H&E-stained section of a sentinel lymph node (breast cancer), from a whole-slide image, viewed at about 10×: the field is about 0.46 mm across.
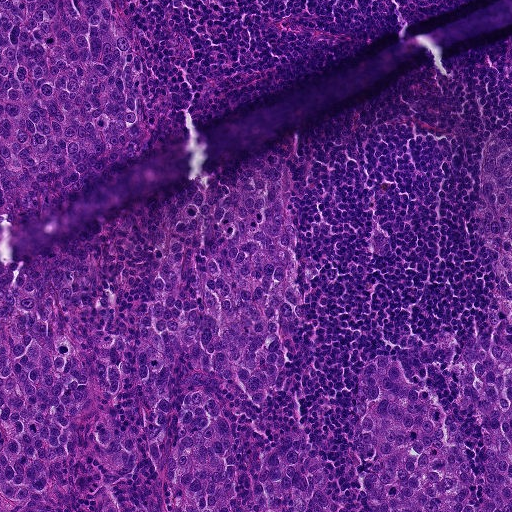
Question: Describe where the metastatic carcinoma lies in this crop.
Answer: Three metastatic tumour regions, each outlined as a closed clockwise path in crop pixels (x, y), largest first: region 1: (0, 0), (113, 0), (142, 58), (144, 126), (187, 138), (184, 109), (193, 159), (189, 182), (210, 174), (224, 197), (264, 154), (284, 162), (305, 315), (263, 405), (209, 388), (238, 447), (232, 506), (0, 511), (0, 268), (182, 187), (190, 162), (174, 142), (0, 227); region 2: (511, 140), (511, 511), (376, 511), (362, 491), (361, 469), (350, 448), (357, 389), (365, 368), (383, 354), (396, 356), (406, 376), (458, 421), (474, 465), (477, 504), (481, 493), (482, 448), (458, 397), (457, 362), (465, 340), (487, 337), (497, 291), (475, 214), (490, 141); region 3: (304, 429), (322, 459), (330, 493), (337, 503), (353, 511), (237, 511), (253, 488), (258, 465), (264, 455), (293, 433).
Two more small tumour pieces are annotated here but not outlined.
The annotated tumour makes up about 55% of the crop.